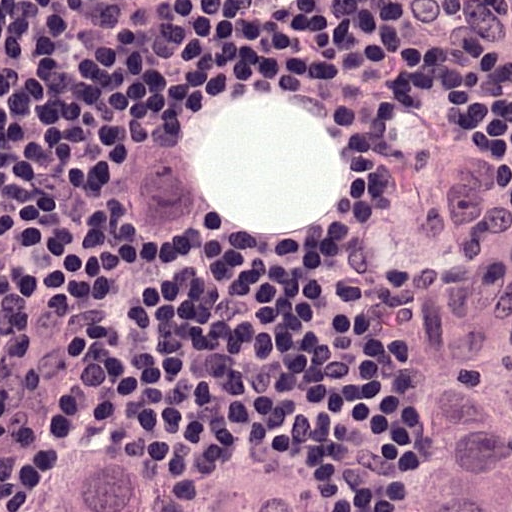
A 0.12-mm field of an H&E-stained sentinel lymph node from a breast-cancer patient (whole-slide image), shown at about 40×.
The outlined metastatic tumour's edge, as a closed clockwise path of 15 points: (403, 104), (511, 104), (511, 511), (0, 511), (0, 434), (78, 434), (135, 383), (163, 383), (203, 406), (363, 406), (420, 394), (420, 303), (403, 241), (380, 218), (380, 132).
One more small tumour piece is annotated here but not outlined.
Tumour covers about 35% of the frame.